Question: 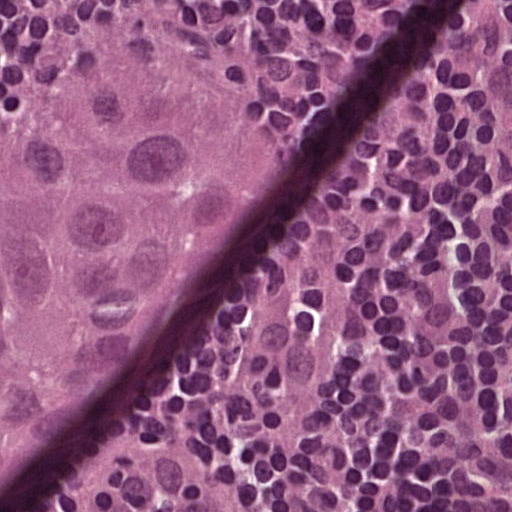
About what magnification does this crop show?

Choices:
 (A) about 10×
 (B) about 5×
 (C) about 40×
 (D) about 2.5×
 (E) about 20×

Answer: (C) about 40×
A 0.12-mm field of an H&E-stained sentinel lymph node from a breast-cancer patient (whole-slide image), shown at about 40×.
One metastatic tumour region; its boundary, reduced to 7 corners and listed clockwise: (81, 12), (222, 77), (293, 165), (133, 451), (39, 511), (0, 511), (0, 80).
About 35% of the image area is annotated as tumour.